Image:
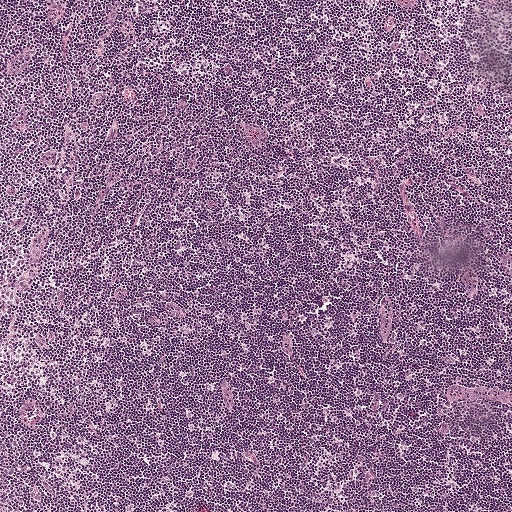
H&E-stained section of a sentinel lymph node (breast cancer), from a whole-slide image, viewed at about 5×: the field is about 1 mm across.
Question:
Does this lymph node field contain metastatic tumour?
Answer:
No, this field holds no outlined metastasis.